This is a crop of a whole-slide image: an H&E-stained breast-cancer sentinel lymph node section at roughly 20× magnification (the crop spans about 0.25 mm).
Image:
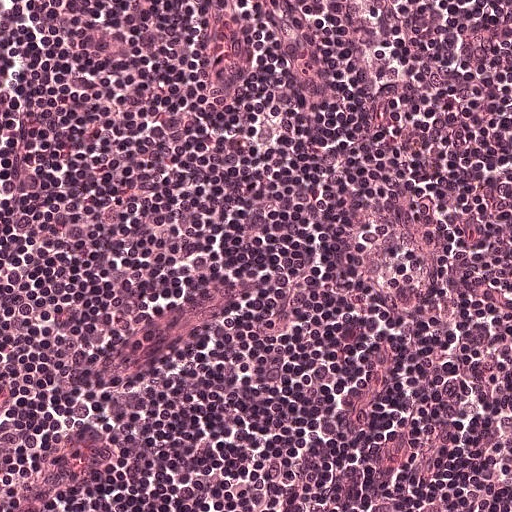
Question:
Is any metastatic breast cancer visible in this crop?
Answer:
No: no metastatic tumour is outlined anywhere in this field.